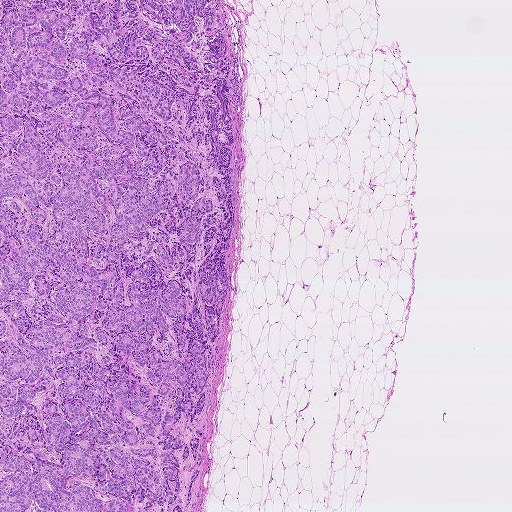
A 1.9-mm field of an H&E-stained sentinel lymph node from a breast-cancer patient (whole-slide image), shown at about 2.5×.
Metastatic tumour outline, simplified to 18 points and listed clockwise in crop pixels (x, y): (0, 0), (214, 0), (220, 11), (224, 75), (173, 91), (187, 114), (186, 158), (226, 193), (200, 222), (196, 258), (173, 276), (203, 268), (227, 280), (203, 413), (173, 430), (205, 434), (190, 508), (0, 511).
About 40% of this field is tumour.